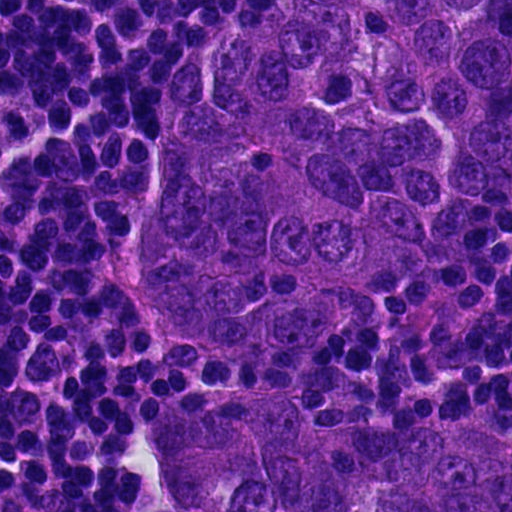
H&E-stained section of a sentinel lymph node (breast cancer), from a whole-slide image, viewed at about 40×: the field is about 0.12 mm across.
Question: Where is the metastatic tumour in this field? Give each region's outline as (x, y) pixel points.
Answer: Two metastatic tumour regions, each outlined as a closed clockwise path in crop pixels (x, y), largest first: region 1: (265, 0), (511, 0), (505, 192), (460, 223), (435, 274), (344, 337), (289, 356), (229, 355), (176, 337), (141, 294), (136, 260), (161, 95), (189, 48); region 2: (276, 383), (316, 422), (481, 433), (511, 448), (511, 511), (172, 511), (149, 466), (165, 404), (220, 384).
The annotated tumour makes up about 55% of the crop.